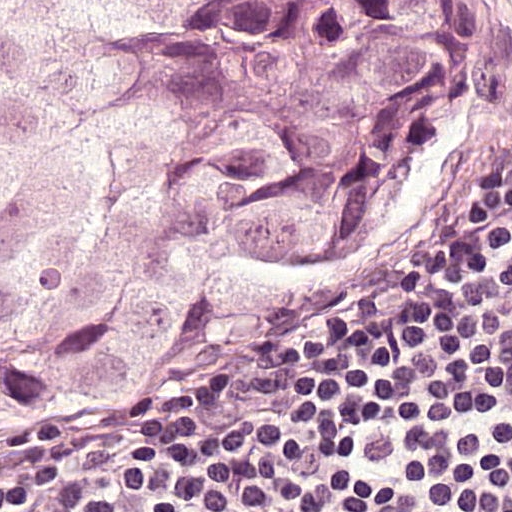
Lymph node section stained with H&E, from a whole-slide image of a breast-cancer sentinel node. Magnification about 40×, about 0.12 mm across the frame.
Tumour region outline (a closed clockwise path, crop pixels): (0, 0), (476, 5), (472, 141), (459, 191), (413, 223), (395, 269), (363, 300), (281, 309), (168, 400), (131, 409), (99, 450), (40, 454), (4, 441).
Tumour covers about 65% of the frame.